H&E-stained section of a sentinel lymph node (breast cancer), from a whole-slide image, viewed at about 20×: the field is about 0.25 mm across.
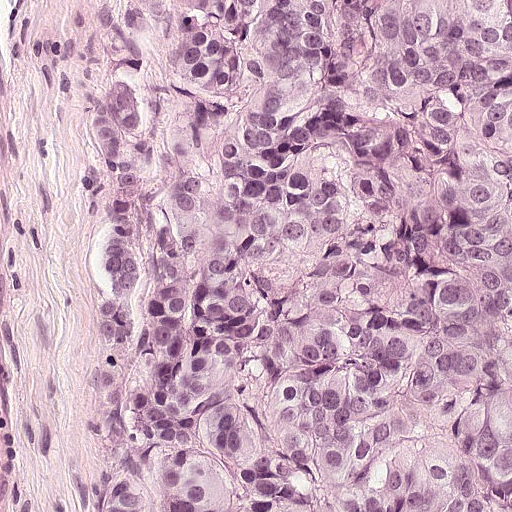
Question: Outline the metastatic carcinoma in this image, as closed paths of (x, y) pixel coordinates.
Answer: The outlined metastatic tumour's edge, as a closed clockwise path of 8 points: (511, 0), (511, 511), (92, 511), (90, 334), (108, 250), (84, 215), (84, 107), (108, 1).
Tumour covers about 80% of the frame.